Image:
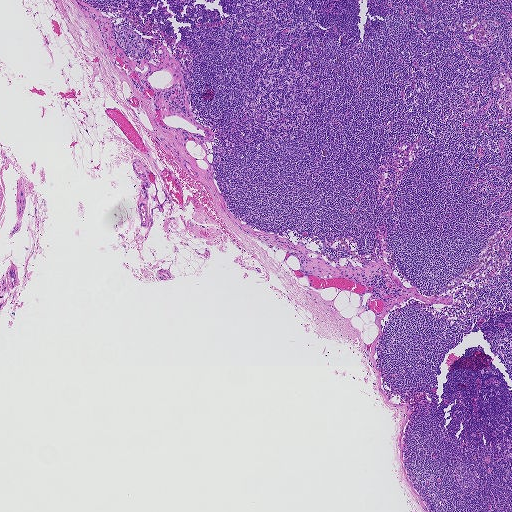
Lymph node section stained with H&E, from a whole-slide image of a breast-cancer sentinel node. Magnification about 2.5×, about 1.9 mm across the frame.
Question:
Is any metastatic breast cancer visible in this crop?
Answer:
No: no metastatic tumour is outlined anywhere in this field.